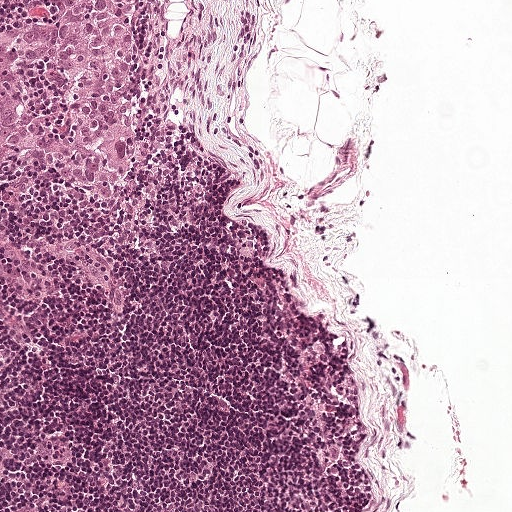
H&E-stained section of a sentinel lymph node (breast cancer), from a whole-slide image, viewed at about 10×: the field is about 0.5 mm across.
Question: Which parts of this field are metastatic tumour? Answer with the outline of each region, in pixels.
Answer: Tumour region outline (a closed clockwise path, crop pixels): (138, 0), (141, 128), (150, 153), (136, 184), (106, 197), (79, 193), (28, 151), (0, 167), (0, 37), (57, 20), (55, 1).
About 10% of this field is tumour.